Question: 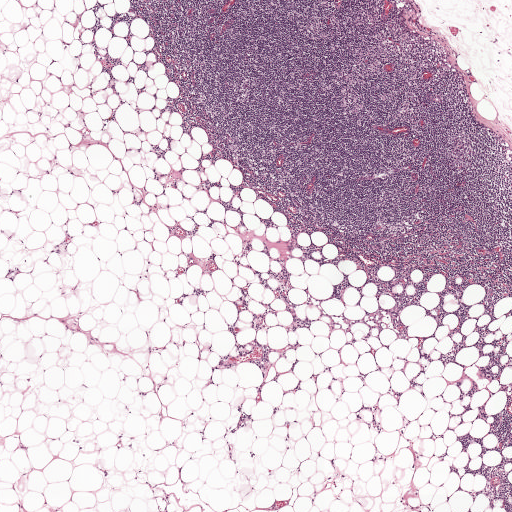
At roughly what magnification is this field shown?

Choices:
 (A) about 10×
 (B) about 5×
 (C) about 2.5×
 (D) about 20×
 (E) about 40×

Answer: (C) about 2.5×
H&E-stained section of a sentinel lymph node (breast cancer), from a whole-slide image, viewed at about 2.5×: the field is about 2.0 mm across.
Metastatic tumour outline, simplified to 12 points and listed clockwise in crop pixels (x, y): (427, 93), (434, 93), (439, 94), (444, 98), (444, 102), (444, 105), (442, 105), (437, 104), (435, 104), (432, 103), (426, 96), (425, 94).
Under 5% of this field is tumour.